Question: 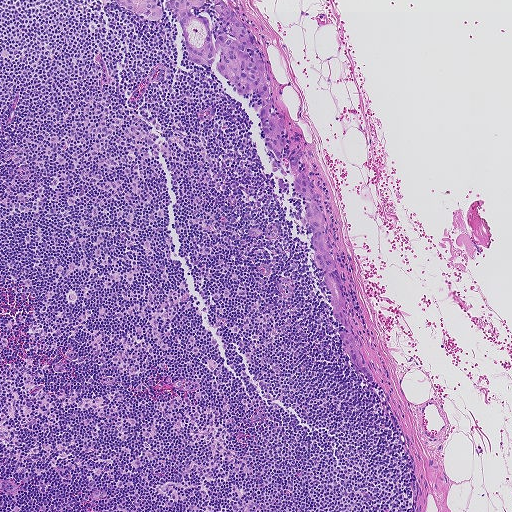
This is a crop of a whole-slide image: an H&E-stained breast-cancer sentinel lymph node section at roughly 5× magnification (the crop spans about 0.93 mm).
Roughly what share of this field is metastatic tumour?

Choices:
 (A) about 25% to 45%
 (B) none: no tumour is outlined
 (C) about 5% or less
 (D) about 50% or more
 (E) about 10% to 20%

Answer: (C) about 5% or less
Boundaries of two metastatic tumour regions, simplified and listed clockwise, largest first: region 1: (225, 0), (254, 35), (273, 97), (272, 115), (284, 116), (291, 147), (304, 149), (297, 160), (299, 172), (306, 174), (314, 191), (326, 226), (324, 243), (373, 381), (343, 349), (338, 332), (346, 332), (334, 318), (325, 271), (315, 262), (307, 201), (295, 190), (290, 150), (286, 146), (282, 161), (268, 149), (252, 108), (259, 95), (236, 92), (217, 71), (218, 55), (212, 64), (194, 63), (165, 2); region 2: (114, 0), (157, 0), (162, 14), (161, 20), (155, 20), (138, 17).
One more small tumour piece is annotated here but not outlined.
About 5% of the field is tumour.